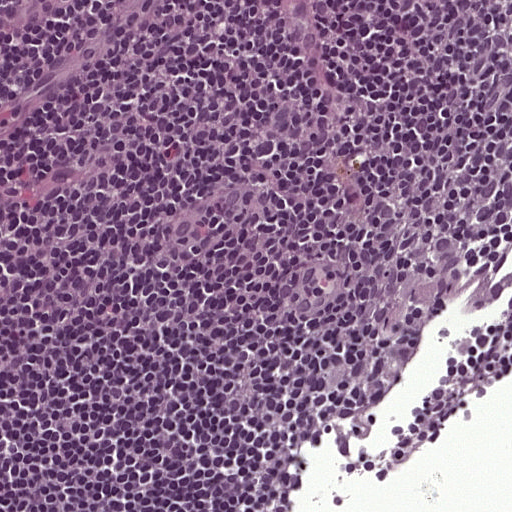
Lymph node section stained with H&E, from a whole-slide image of a breast-cancer sentinel node. Magnification about 20×, about 0.25 mm across the frame.